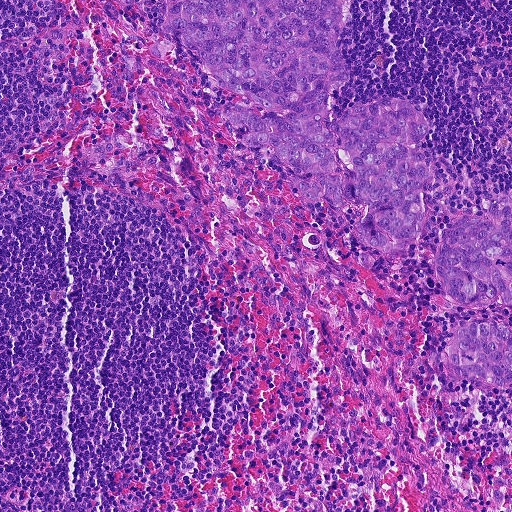
H&E-stained section of a sentinel lymph node (breast cancer), from a whole-slide image, viewed at about 10×: the field is about 0.46 mm across.
Question: Which parts of this field are metastatic tumour?
Answer: Outlines of three tumour regions, largest first (closed clockwise paths, crop pixels): region 1: (157, 0), (346, 0), (338, 47), (350, 76), (326, 93), (328, 124), (377, 97), (409, 100), (429, 122), (427, 152), (436, 165), (422, 192), (423, 238), (402, 260), (372, 253), (349, 232), (368, 204), (300, 202), (295, 172), (236, 140), (220, 114), (246, 99), (218, 86), (168, 30); region 2: (500, 194), (511, 194), (511, 312), (500, 303), (470, 311), (455, 308), (442, 297), (437, 282), (442, 229), (450, 216), (476, 213), (490, 206); region 3: (473, 320), (489, 321), (505, 326), (511, 331), (511, 392), (493, 394), (478, 389), (452, 371), (449, 356), (452, 341), (459, 326).
About 20% of the image area is annotated as tumour.